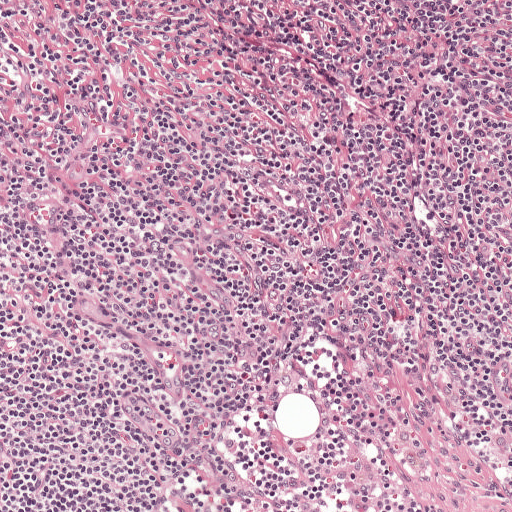
Lymph node section stained with H&E, from a whole-slide image of a breast-cancer sentinel node. Magnification about 10×, about 0.5 mm across the frame.